Image:
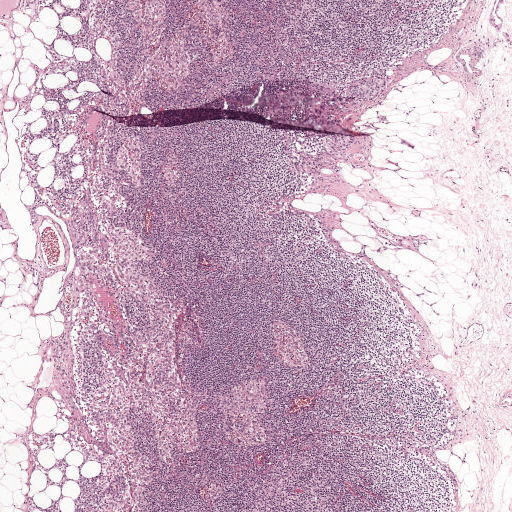
H&E-stained section of a sentinel lymph node (breast cancer), from a whole-slide image, viewed at about 2.5×: the field is about 2.0 mm across.
Question:
Which parts of this field are metastatic tumour?
Answer:
Three metastatic tumour regions, each outlined as a closed clockwise path in crop pixels (x, y), largest first: region 1: (337, 80), (336, 94), (328, 96), (319, 92), (310, 93), (299, 99), (288, 119), (266, 118), (260, 114), (263, 103), (271, 96), (300, 84); region 2: (371, 77), (383, 79), (382, 92), (378, 97), (357, 110), (342, 113), (337, 111), (335, 105), (338, 98), (351, 83); region 3: (338, 133), (369, 138), (368, 145), (360, 143), (341, 161), (329, 158), (321, 150).
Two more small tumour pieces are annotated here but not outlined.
Under 5% of this field is tumour.